Question: 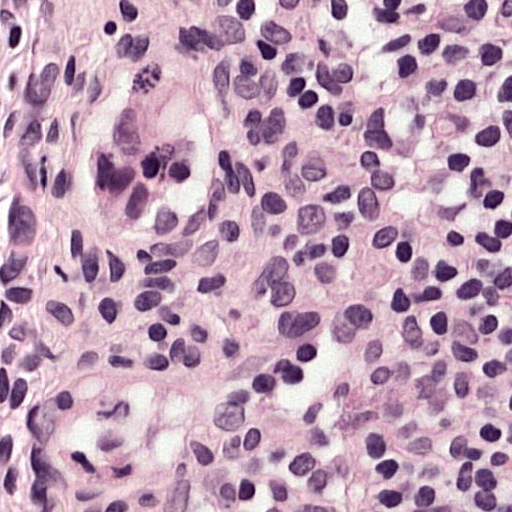
About what magnification does this crop show?

Choices:
 (A) about 2.5×
 (B) about 10×
 (C) about 20×
 (D) about 40×
 (E) about 5×

Answer: (D) about 40×
A 0.12-mm field of an H&E-stained sentinel lymph node from a breast-cancer patient (whole-slide image), shown at about 40×.
Tumour region outline (a closed clockwise path, crop pixels): (152, 52), (191, 78), (213, 150), (199, 215), (163, 243), (125, 243), (95, 219), (92, 145), (102, 108), (123, 78).
About 5% of the image area is annotated as tumour.